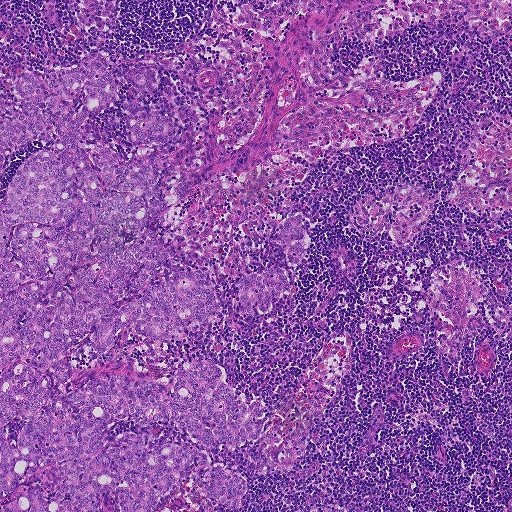
A 0.93-mm field of an H&E-stained sentinel lymph node from a breast-cancer patient (whole-slide image), shown at about 5×.
Question: Is any metastatic breast cancer visible in this crop?
Answer: Yes.
The outlined metastatic tumour's edge, as a closed clockwise path of 36 points: (94, 50), (120, 74), (153, 67), (154, 91), (124, 80), (79, 129), (126, 159), (137, 146), (124, 100), (174, 109), (159, 281), (201, 268), (216, 299), (237, 299), (242, 275), (283, 266), (279, 223), (310, 216), (293, 288), (270, 314), (220, 305), (204, 337), (162, 342), (178, 361), (213, 358), (268, 410), (256, 440), (207, 450), (248, 488), (243, 507), (0, 511), (0, 76), (16, 106), (10, 84), (26, 65), (48, 76).
About 35% of the image area is annotated as tumour.